Question: 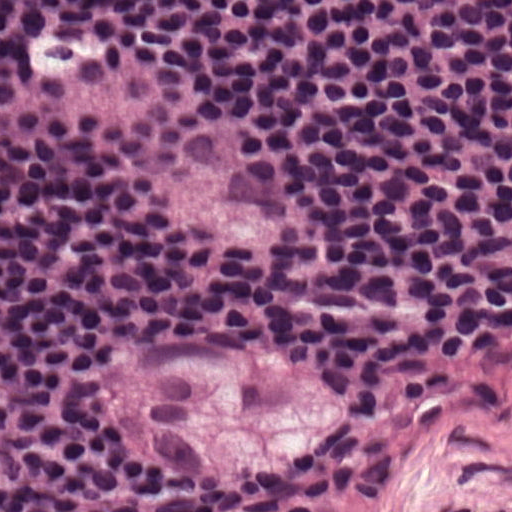
This is a crop of a whole-slide image: an H&E-stained breast-cancer sentinel lymph node section at roughly 40× magnification (the crop spans about 0.12 mm).
Estimate the proportion of this field that is metastatic tumour.

Choices:
 (A) about 50% or more
 (B) none: no tumour is outlined
 (C) about 25% to 45%
 (D) about 5% or less
 (E) about 10% to 20%

Answer: (C) about 25% to 45%
About 30% of the field is tumour.
Boundaries of three metastatic tumour regions, simplified and listed clockwise, largest first: region 1: (111, 42), (192, 70), (305, 142), (329, 222), (255, 255), (135, 207), (42, 144), (0, 99), (0, 88); region 2: (242, 326), (351, 356), (362, 438), (258, 486), (146, 474), (84, 400), (147, 328); region 3: (511, 22), (511, 86), (463, 43).